Question: 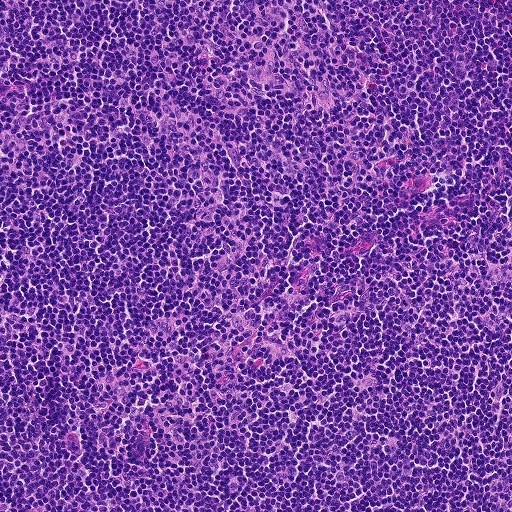
Lymph node section stained with H&E, from a whole-slide image of a breast-cancer sentinel node. Magnification about 10×, about 0.46 mm across the frame.
What fraction of the image area is metastatic tumour?

Choices:
 (A) about 5% or less
 (B) about 10% to 20%
 (C) about 25% to 45%
 (D) about 50% or more
 (E) none: no tumour is outlined

Answer: (E) none: no tumour is outlined
No metastatic tumour is outlined in this field.